Question: 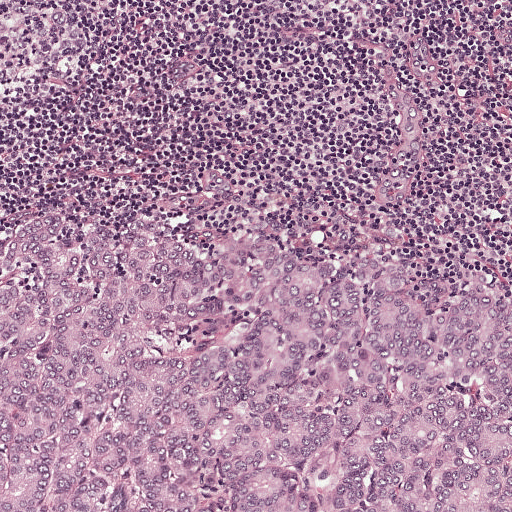
A 0.5-mm field of an H&E-stained sentinel lymph node from a breast-cancer patient (whole-slide image), shown at about 10×.
What fraction of the image area is metastatic tumour?

Choices:
 (A) about 5% or less
 (B) about 10% to 20%
 (C) none: no tumour is outlined
 (D) about 50% or more
 (E) about 25% to 45%

Answer: (D) about 50% or more
About 55% of the field is tumour.
One metastatic tumour region; its boundary, reduced to 7 corners and listed clockwise: (0, 206), (155, 213), (280, 237), (318, 256), (510, 270), (511, 511), (0, 511).